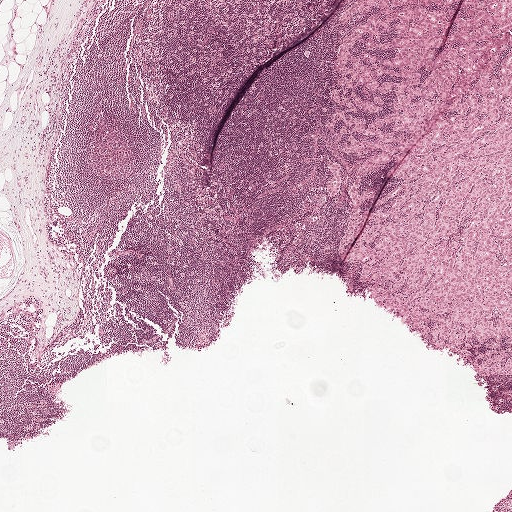
A 2.0-mm field of an H&E-stained sentinel lymph node from a breast-cancer patient (whole-slide image), shown at about 2.5×.
Metastatic tumour is annotated in this field.
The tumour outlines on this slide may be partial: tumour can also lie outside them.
Outlines of two tumour regions, largest first (closed clockwise paths, crop pixels): region 1: (495, 69), (511, 75), (511, 372), (481, 376), (449, 347), (427, 345), (401, 316), (372, 299), (353, 259), (391, 183), (459, 110), (475, 81); region 2: (511, 48), (511, 71), (502, 66), (500, 62), (501, 59).
The annotated tumour makes up about 10% of the crop.